Question: 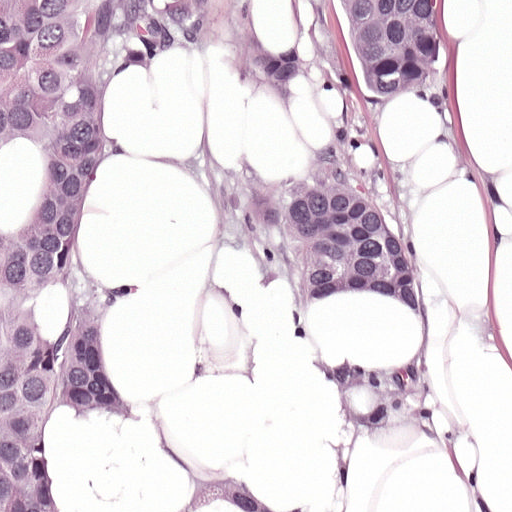
Lymph node section stained with H&E, from a whole-slide image of a breast-cancer sentinel node. Magnification about 20×, about 0.25 mm across the frame.
Roughly what share of this field is metastatic tumour?

Choices:
 (A) about 25% to 45%
 (B) none: no tumour is outlined
 (C) about 50% or more
 (D) about 10% to 20%
 (E) about 5% or less

Answer: (C) about 50% or more
Outlines of two tumour regions, largest first (closed clockwise paths, crop pixels): region 1: (0, 0), (447, 0), (455, 87), (414, 117), (364, 110), (348, 130), (426, 290), (416, 447), (338, 432), (246, 224), (296, 172), (326, 90), (296, 110), (201, 62), (126, 87), (94, 242), (148, 272), (118, 367), (146, 434), (66, 432), (103, 511), (0, 511); region 2: (236, 474), (306, 511), (138, 511), (154, 502).
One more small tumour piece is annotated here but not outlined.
About 50% of the field is tumour.